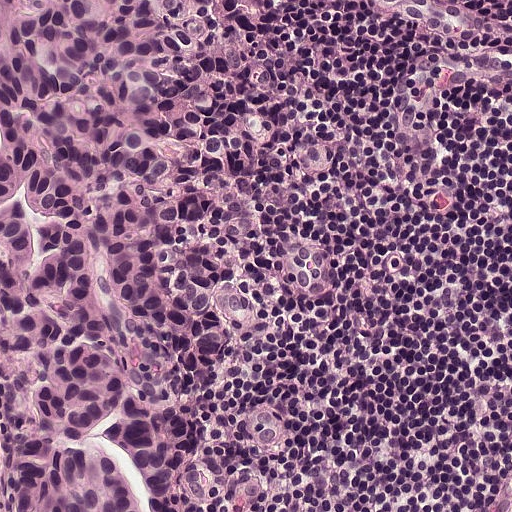
This is a crop of a whole-slide image: an H&E-stained breast-cancer sentinel lymph node section at roughly 20× magnification (the crop spans about 0.25 mm).
Question: Is any metastatic breast cancer visible in this crop?
Answer: Yes.
Two metastatic tumour regions, each outlined as a closed clockwise path in crop pixels (x, y), largest first: region 1: (0, 0), (274, 0), (278, 30), (314, 73), (349, 168), (322, 226), (337, 256), (332, 290), (310, 320), (251, 341), (230, 388), (240, 446), (268, 476), (257, 511), (23, 511), (4, 400); region 2: (511, 0), (511, 94), (473, 100), (452, 112), (446, 126), (446, 165), (440, 182), (423, 197), (410, 197), (390, 173), (394, 122), (408, 86), (456, 66), (454, 58), (380, 33), (328, 1).
The annotated tumour makes up about 65% of the crop.